H&E-stained section of a sentinel lymph node (breast cancer), from a whole-slide image, viewed at about 20×: the field is about 0.23 mm across.
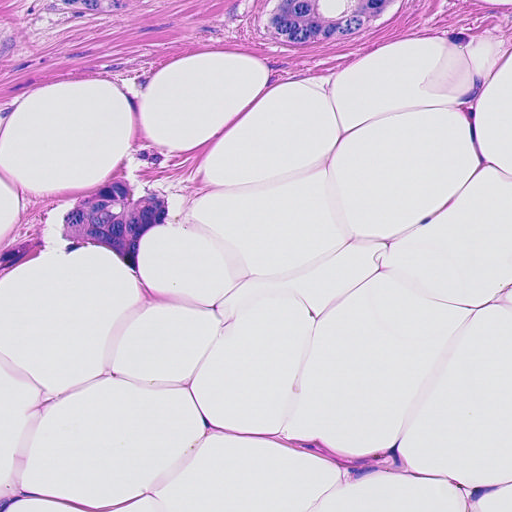
Outlines of three tumour regions, largest first (closed clockwise paths, crop pixels): region 1: (0, 0), (197, 0), (82, 46), (0, 81); region 2: (120, 176), (138, 188), (137, 196), (159, 191), (172, 210), (162, 228), (143, 238), (138, 276), (113, 252), (72, 244), (64, 230), (62, 208), (98, 184); region 3: (269, 0), (408, 0), (408, 7), (388, 27), (361, 37), (304, 47), (276, 40), (260, 24).
About 5% of this field is tumour.